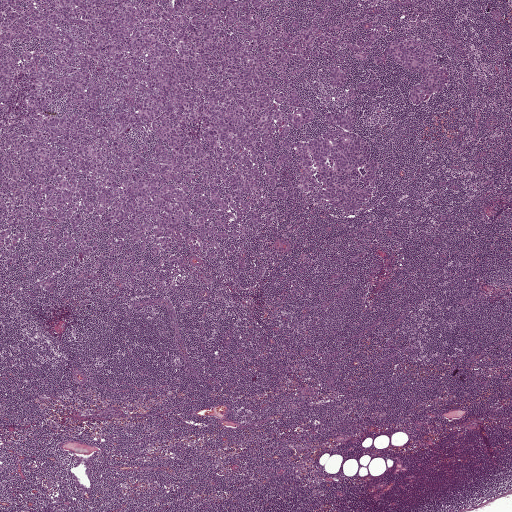
A 2.0-mm field of an H&E-stained sentinel lymph node from a breast-cancer patient (whole-slide image), shown at about 2.5×.
The outlined metastatic tumour's edge, as a closed clockwise path of 22 points: (0, 0), (346, 0), (337, 19), (374, 17), (356, 35), (382, 23), (450, 70), (418, 111), (390, 61), (339, 91), (324, 60), (298, 78), (314, 122), (288, 139), (386, 79), (349, 104), (379, 159), (359, 210), (289, 168), (226, 262), (45, 291), (1, 258).
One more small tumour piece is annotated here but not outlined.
About 35% of the image area is annotated as tumour.